Question: 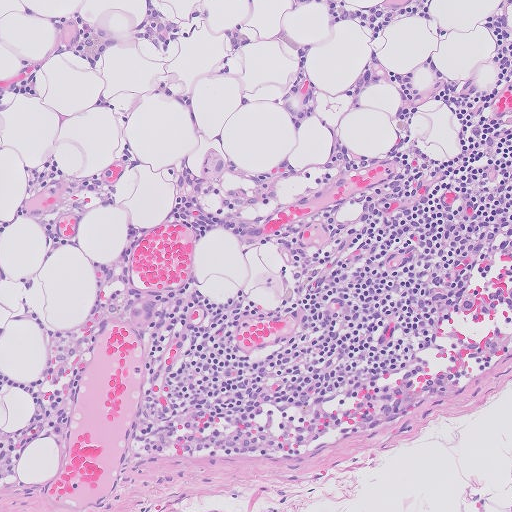
At roughly what magnification is this field shown?

Choices:
 (A) about 5×
 (B) about 10×
 (C) about 2.5×
 (D) about 20×
 (E) about 40×

Answer: (B) about 10×
A 0.51-mm field of an H&E-stained sentinel lymph node from a breast-cancer patient (whole-slide image), shown at about 10×.